Question: 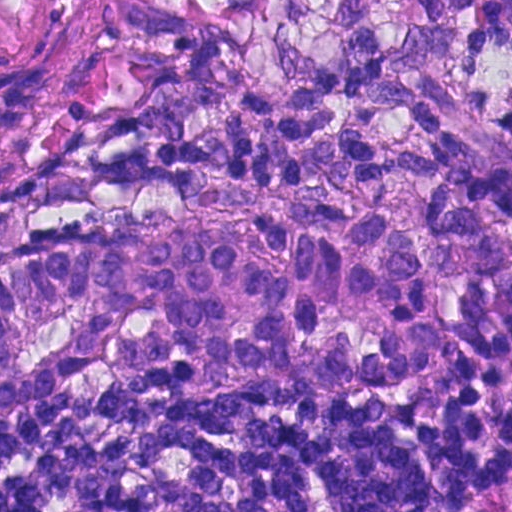
About what magnification does this crop show?

Choices:
 (A) about 5×
 (B) about 2.5×
 (C) about 20×
 (D) about 10×
 (E) about 40×

Answer: (E) about 40×
Lymph node section stained with H&E, from a whole-slide image of a breast-cancer sentinel node. Magnification about 40×, about 0.12 mm across the frame.
Metastatic tumour outline, simplified to 18 points and listed clockwise in crop pixels (x, y): (376, 212), (411, 237), (445, 324), (441, 365), (425, 377), (343, 392), (216, 375), (182, 356), (161, 323), (124, 334), (1, 430), (0, 266), (64, 240), (127, 240), (227, 213), (325, 236), (345, 231), (356, 213).
About 25% of this field is tumour.